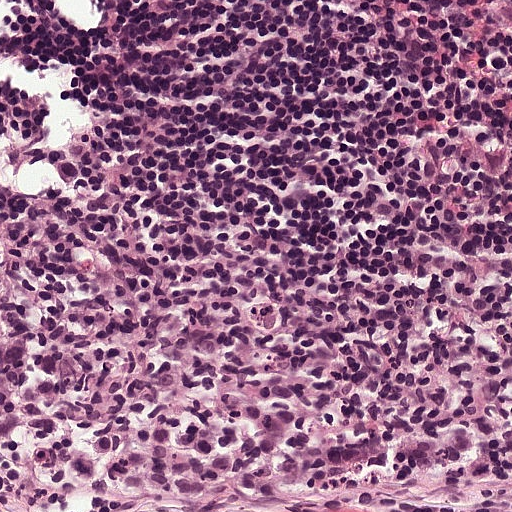
A 0.25-mm field of an H&E-stained sentinel lymph node from a breast-cancer patient (whole-slide image), shown at about 20×.
Question: Where is the metastatic tumour in this field? Give each region's outline as (x, y) pixel points.
Answer: One metastatic tumour region; its boundary, reduced to 8 corners and listed clockwise: (159, 238), (324, 294), (359, 321), (436, 444), (439, 492), (426, 508), (0, 511), (0, 266).
Tumour covers about 40% of the frame.